Lymph node section stained with H&E, from a whole-slide image of a breast-cancer sentinel node. Magnification about 40×, about 0.12 mm across the frame.
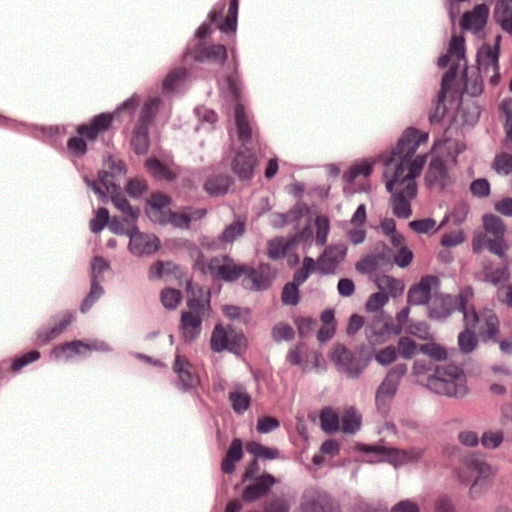
Two metastatic tumour regions, each outlined as a closed clockwise path in crop pixels (x, y), largest first: region 1: (188, 40), (256, 43), (285, 118), (267, 215), (179, 219), (106, 166), (127, 86); region 2: (272, 446), (480, 511), (222, 511).
About 15% of this field is tumour.